Question: 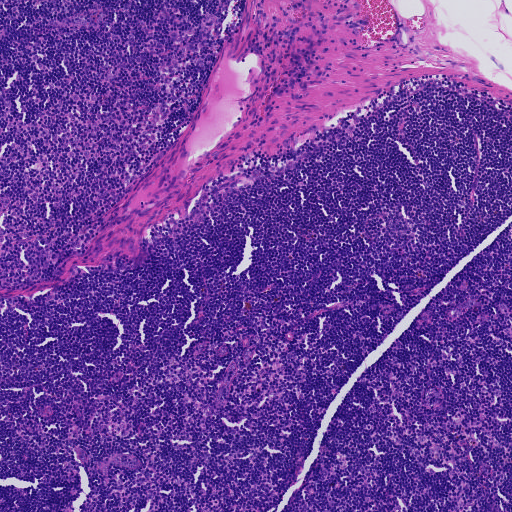
About what magnification does this crop show?

Choices:
 (A) about 2.5×
 (B) about 20×
 (C) about 5×
 (D) about 40×
 (E) about 10×

Answer: (C) about 5×
H&E-stained section of a sentinel lymph node (breast cancer), from a whole-slide image, viewed at about 5×: the field is about 0.93 mm across.